Lymph node section stained with H&E, from a whole-slide image of a breast-cancer sentinel node. Magnification about 20×, about 0.23 mm across the frame.
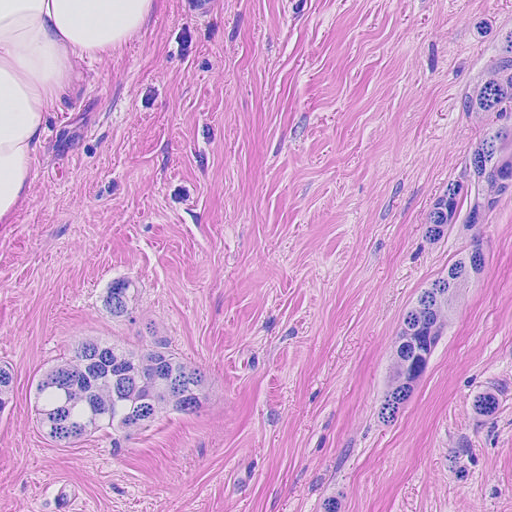
Boundaries of three metastatic tumour regions, simplified and listed clockwise, largest first: region 1: (486, 8), (502, 20), (511, 9), (511, 511), (306, 511), (396, 316), (408, 284), (402, 250), (476, 135), (459, 106), (490, 42), (472, 41), (468, 22); region 2: (122, 268), (141, 286), (165, 331), (220, 382), (218, 407), (118, 444), (96, 442), (76, 450), (34, 424), (32, 372), (70, 337), (95, 331), (120, 336), (90, 305), (98, 278); region 3: (0, 358), (14, 368), (16, 394), (12, 412), (0, 435).
The annotated tumour makes up about 30% of the crop.